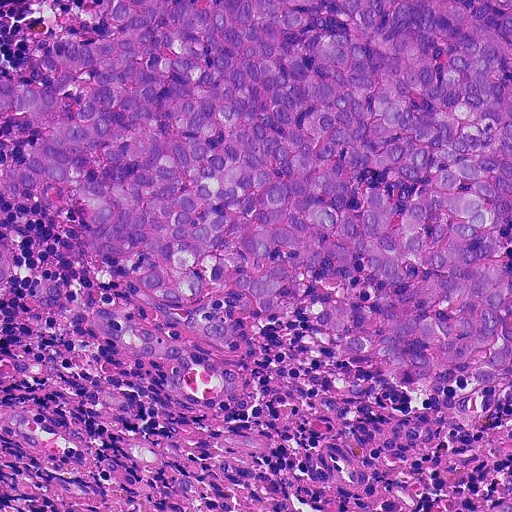
Lymph node section stained with H&E, from a whole-slide image of a breast-cancer sentinel node. Magnification about 20×, about 0.23 mm across the frame.
Two metastatic tumour regions, each outlined as a closed clockwise path in crop pixels (x, y), largest first: region 1: (511, 0), (505, 388), (409, 388), (346, 359), (307, 305), (274, 319), (232, 290), (214, 311), (238, 338), (208, 345), (182, 318), (192, 306), (141, 292), (101, 254), (94, 218), (1, 194), (0, 172), (49, 132), (0, 117), (0, 79), (48, 34), (98, 36), (107, 8); region 2: (88, 306), (106, 307), (187, 351), (184, 387), (166, 384), (170, 366), (134, 357), (119, 346), (102, 338), (91, 324).
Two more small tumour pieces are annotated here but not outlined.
The annotated tumour makes up about 60% of the crop.